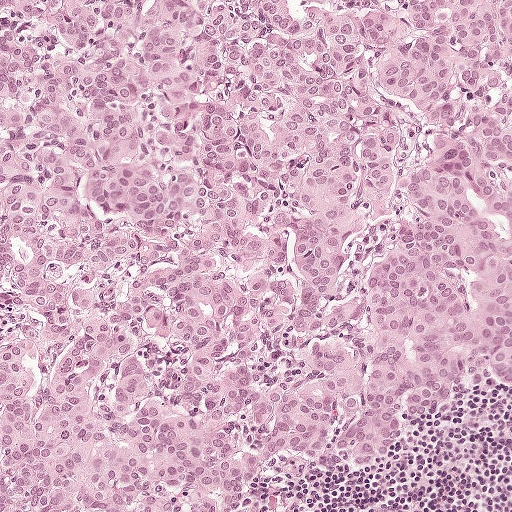
This is a crop of a whole-slide image: an H&E-stained breast-cancer sentinel lymph node section at roughly 10× magnification (the crop spans about 0.5 mm).
Tumour region outline (a closed clockwise path, crop pixels): (0, 0), (511, 0), (511, 394), (464, 396), (356, 479), (275, 456), (238, 511), (0, 511).
The annotated tumour makes up about 95% of the crop.